Image:
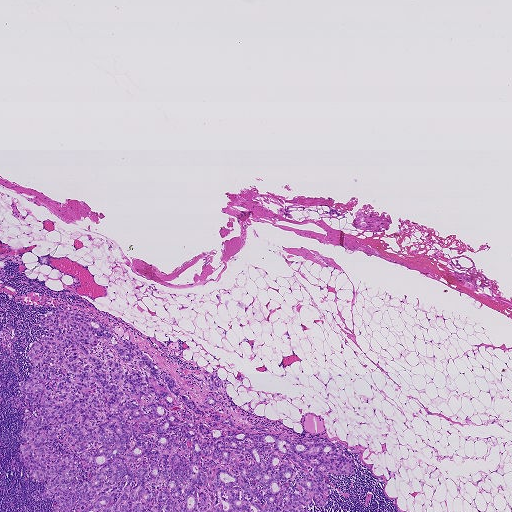
A 1.9-mm field of an H&E-stained sentinel lymph node from a breast-cancer patient (whole-slide image), shown at about 2.5×.
Question:
Describe where the metastatic carcinoma lies in this crop.
Answer:
Metastatic tumour outline, simplified to 24 points and listed clockwise in crop pixels (x, y): (73, 309), (138, 346), (195, 404), (207, 393), (221, 401), (208, 407), (220, 414), (215, 428), (333, 444), (355, 471), (327, 472), (332, 493), (326, 506), (301, 504), (309, 511), (49, 511), (48, 482), (35, 482), (18, 457), (39, 411), (25, 404), (28, 344), (47, 331), (39, 320).
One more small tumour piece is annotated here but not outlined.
The annotated tumour makes up about 15% of the crop.